This is a crop of a whole-slide image: an H&E-stained breast-cancer sentinel lymph node section at roughly 5× magnification (the crop spans about 1 mm).
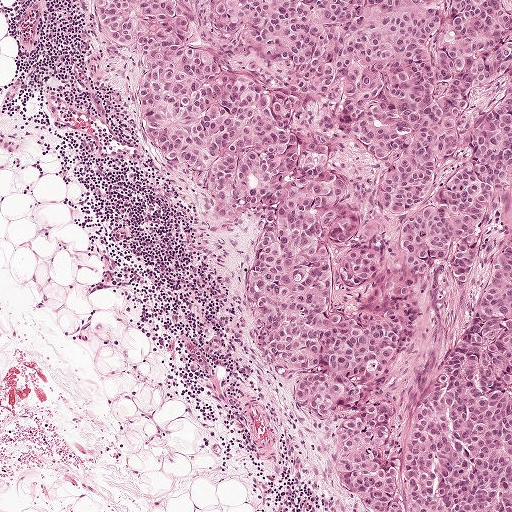
One metastatic tumour region; its boundary, reduced to 13 corners and listed clockwise: (511, 0), (511, 511), (358, 511), (326, 480), (328, 436), (268, 378), (243, 317), (253, 232), (187, 206), (143, 134), (127, 66), (92, 28), (87, 1).
About 55% of the image area is annotated as tumour.